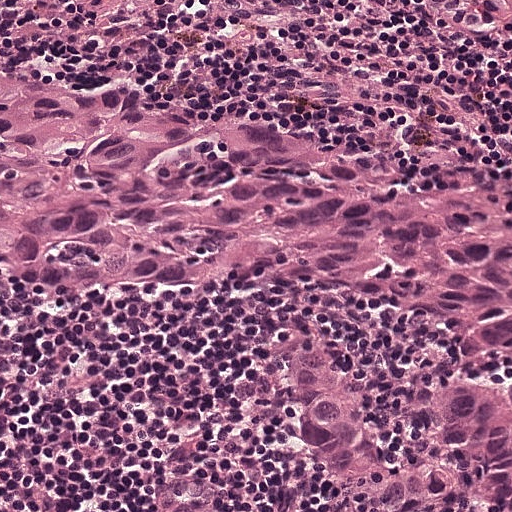
A 0.25-mm field of an H&E-stained sentinel lymph node from a breast-cancer patient (whole-slide image), shown at about 20×.
Question: Where is the metastatic tumour in this field?
Answer: Tumour region outline (a closed clockwise path, crop pixels): (0, 47), (349, 132), (510, 196), (511, 511), (0, 511).
About 80% of the image area is annotated as tumour.